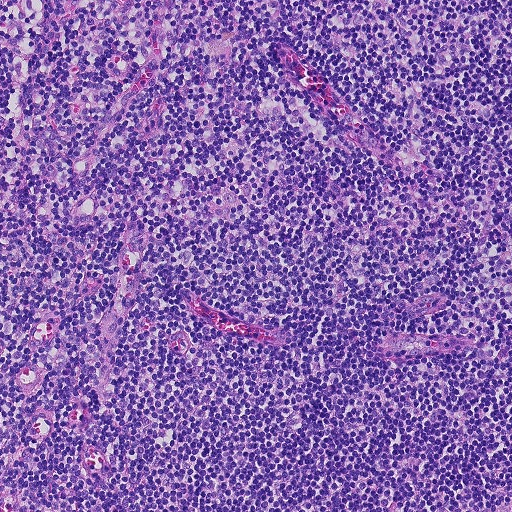
Lymph node section stained with H&E, from a whole-slide image of a breast-cancer sentinel node. Magnification about 10×, about 0.46 mm across the frame.
Question: Is there metastatic carcinoma in this field?
Answer: No, this field holds no outlined metastasis.